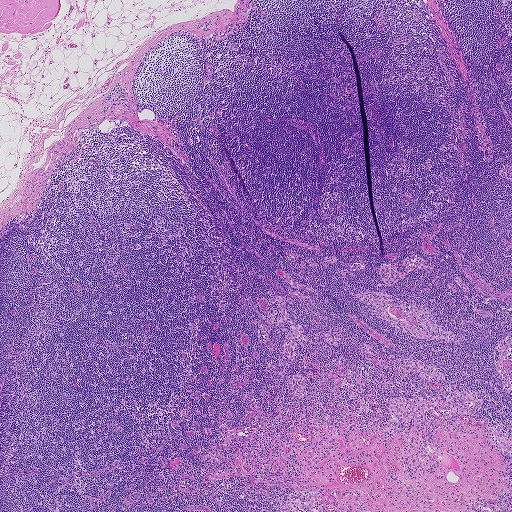
A 1.9-mm field of an H&E-stained sentinel lymph node from a breast-cancer patient (whole-slide image), shown at about 2.5×.
Question: Is any metastatic breast cancer visible in this crop?
Answer: No: no metastatic tumour is outlined anywhere in this field.